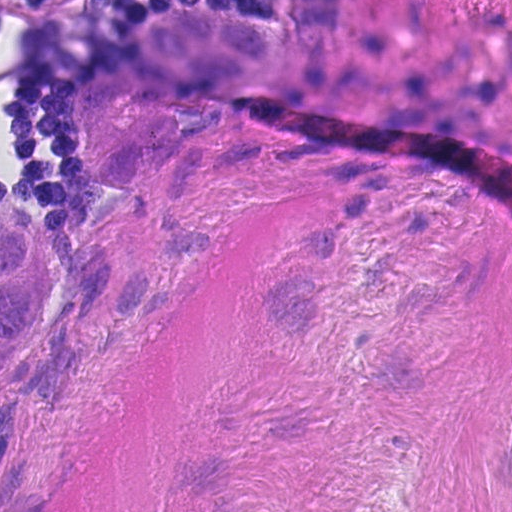
A 0.12-mm field of an H&E-stained sentinel lymph node from a breast-cancer patient (whole-slide image), shown at about 40×.
Two metastatic tumour regions, each outlined as a closed clockwise path in crop pixels (x, y), largest first: region 1: (190, 5), (286, 27), (289, 58), (271, 82), (177, 104), (190, 135), (168, 158), (112, 185), (85, 171), (70, 142), (71, 110), (84, 81), (111, 68), (144, 64), (135, 30), (155, 13); region 2: (0, 189), (40, 220), (65, 269), (65, 324), (16, 428), (22, 483), (61, 511), (0, 511).
Tumour covers about 15% of the frame.